Image:
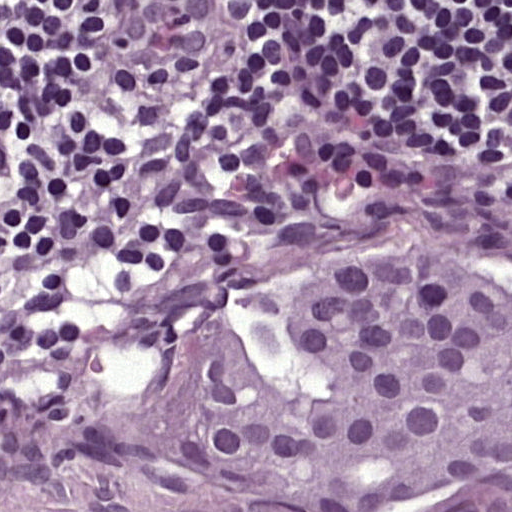
This is a crop of a whole-slide image: an H&E-stained breast-cancer sentinel lymph node section at roughly 40× magnification (the crop spans about 0.12 mm).
Question:
Which parts of this field are metastatic tumour?
Answer:
Metastatic tumour outline, simplified to 11 points and listed clockwise in crop pixels (x, y): (422, 252), (511, 272), (511, 498), (437, 497), (406, 511), (204, 508), (66, 454), (69, 427), (120, 399), (222, 302), (332, 257).
The annotated tumour makes up about 35% of the crop.